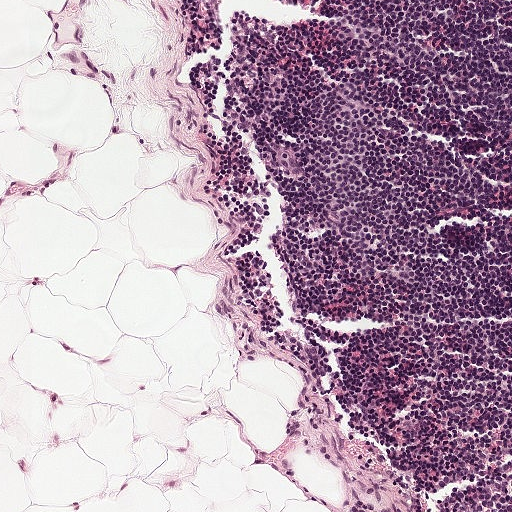
Lymph node section stained with H&E, from a whole-slide image of a breast-cancer sentinel node. Magnification about 10×, about 0.5 mm across the frame.